A 1.9-mm field of an H&E-stained sentinel lymph node from a breast-cancer patient (whole-slide image), shown at about 2.5×.
Question: 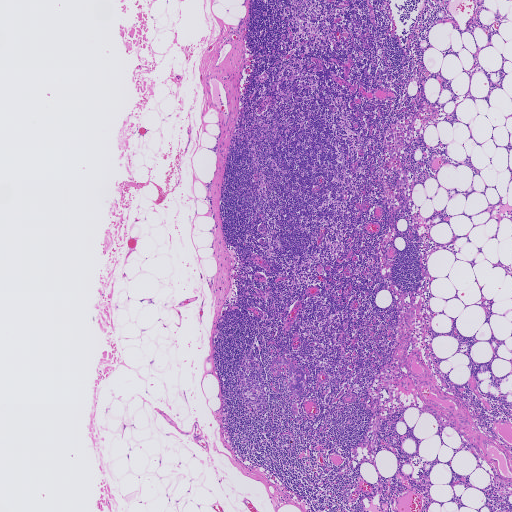
What fraction of the image area is metastatic tumour?

Choices:
 (A) about 50% or more
 (B) about 10% to 20%
 (C) about 25% to 45%
 (D) about 5% or less
 (E) none: no tumour is outlined

Answer: (D) about 5% or less
The outlined metastatic tumour's edge, as a closed clockwise path of 15 points: (280, 355), (297, 365), (305, 373), (305, 384), (302, 395), (294, 397), (288, 388), (292, 378), (288, 375), (288, 365), (282, 365), (282, 374), (277, 376), (270, 370), (274, 359).
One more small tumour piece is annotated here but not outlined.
Under 5% of the field is tumour.